Question: 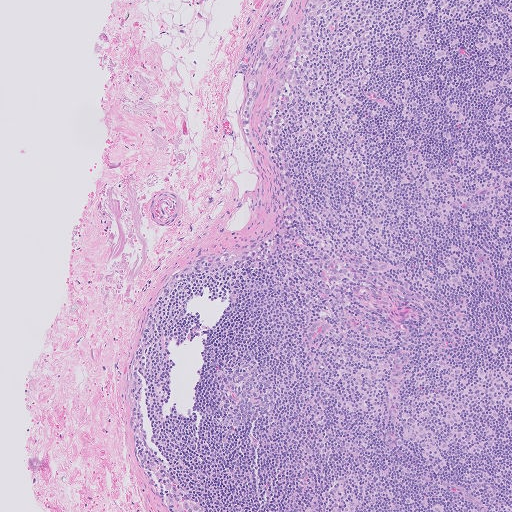
H&E-stained section of a sentinel lymph node (breast cancer), from a whole-slide image, viewed at about 5×: the field is about 1.0 mm across.
About how much of this crop is taken up by metastatic carcinoma?

Choices:
 (A) about 5% or less
 (B) about 10% to 20%
 (C) none: no tumour is outlined
 (D) about 25% to 45%
 (E) about 50% or more

Answer: (A) about 5% or less
Under 5% of the field is tumour.
The outlined metastatic tumour's edge, as a closed clockwise path of 14 points: (276, 22), (280, 23), (280, 40), (263, 68), (258, 96), (252, 110), (250, 126), (253, 143), (248, 145), (240, 125), (241, 109), (245, 98), (247, 77), (271, 25).